A 0.5-mm field of an H&E-stained sentinel lymph node from a breast-cancer patient (whole-slide image), shown at about 10×.
Image:
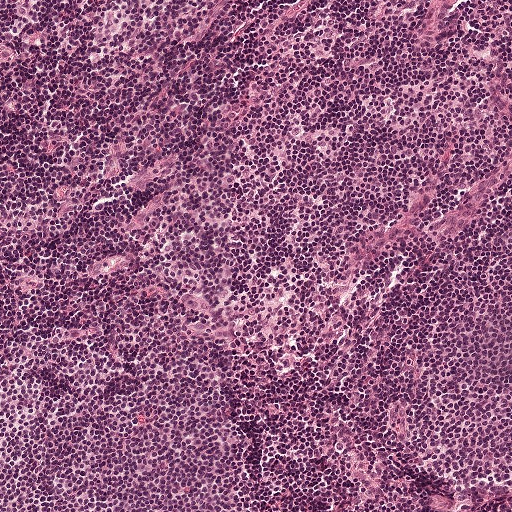
Question:
Does this lymph node field contain metastatic tumour?
Answer:
No: no metastatic tumour is outlined anywhere in this field.